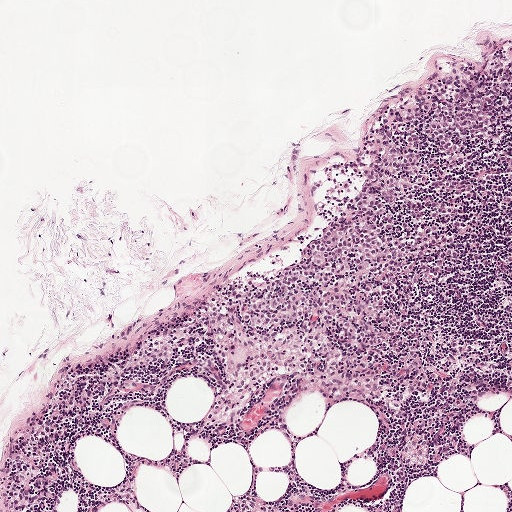
H&E-stained section of a sentinel lymph node (breast cancer), from a whole-slide image, viewed at about 5×: the field is about 1 mm across.
Question: Where is the metastatic tumour in this field?
Answer: One metastatic tumour region; its boundary, reduced to 21 corners and listed clockwise: (511, 52), (511, 103), (493, 113), (490, 144), (469, 161), (475, 197), (464, 211), (460, 253), (411, 306), (402, 360), (372, 360), (319, 328), (232, 324), (220, 314), (220, 298), (261, 285), (320, 231), (350, 192), (363, 143), (404, 82), (434, 65).
The annotated tumour makes up about 15% of the crop.